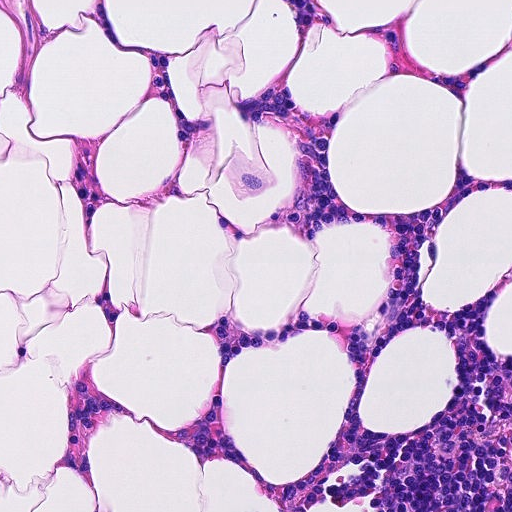
Lymph node section stained with H&E, from a whole-slide image of a breast-cancer sentinel node. Magnification about 20×, about 0.23 mm across the frame.
Question: Is there metastatic carcinoma in this field?
Answer: No. No metastatic tumour is outlined in this field.